Image:
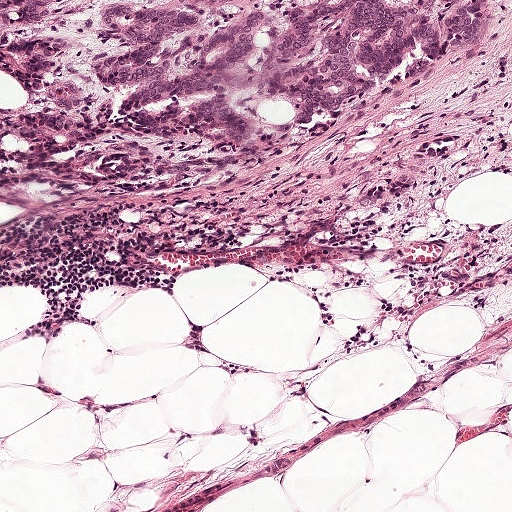
H&E-stained section of a sentinel lymph node (breast cancer), from a whole-slide image, viewed at about 10×: the field is about 0.5 mm across.
Question:
Which parts of this field are metastatic tumour? Answer with the outline of each region, in pixels.
Answer:
The outlined metastatic tumour's edge, as a closed clockwise path of 11 points: (0, 0), (511, 0), (492, 54), (397, 121), (331, 157), (200, 202), (92, 200), (68, 188), (32, 150), (30, 106), (1, 50).
Tumour covers about 30% of the frame.